Image:
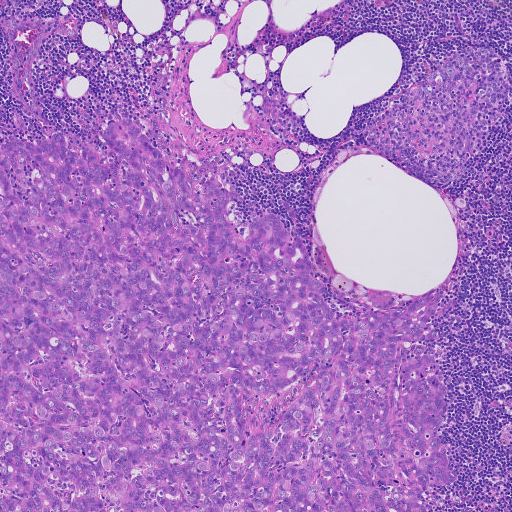
H&E-stained section of a sentinel lymph node (breast cancer), from a whole-slide image, viewed at about 5×: the field is about 0.93 mm across.
Question:
Where is the metastatic tumour in this field?
Answer:
Tumour region outline (a closed clockwise path, crop pixels): (133, 122), (206, 203), (202, 184), (222, 188), (238, 233), (251, 206), (274, 213), (306, 248), (337, 320), (437, 301), (413, 353), (438, 354), (449, 389), (437, 432), (457, 476), (423, 494), (427, 511), (0, 511), (0, 144), (56, 130), (73, 153), (93, 145), (118, 164), (103, 133).
About 50% of the image area is annotated as tumour.